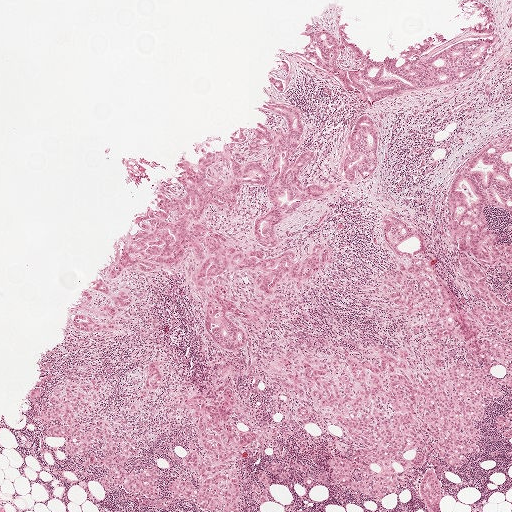
Lymph node section stained with H&E, from a whole-slide image of a breast-cancer sentinel node. Magnification about 2.5×, about 2.0 mm across the frame.
Metastatic tumour is annotated in this field.
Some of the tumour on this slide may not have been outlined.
Outlines of two tumour regions, largest first (closed clockwise paths, crop pixels): region 1: (349, 348), (375, 360), (383, 352), (397, 357), (418, 378), (455, 362), (469, 367), (486, 401), (476, 424), (480, 451), (461, 471), (424, 452), (417, 466), (396, 477), (392, 497), (354, 496), (329, 468), (348, 447), (348, 434), (315, 411), (305, 362), (320, 354), (336, 358); region 2: (511, 137), (511, 216), (494, 208), (484, 212), (486, 218), (500, 231), (502, 248), (498, 262), (484, 264), (470, 257), (447, 226), (448, 184), (469, 158).
The annotated tumour makes up about 10% of the crop.